Question: 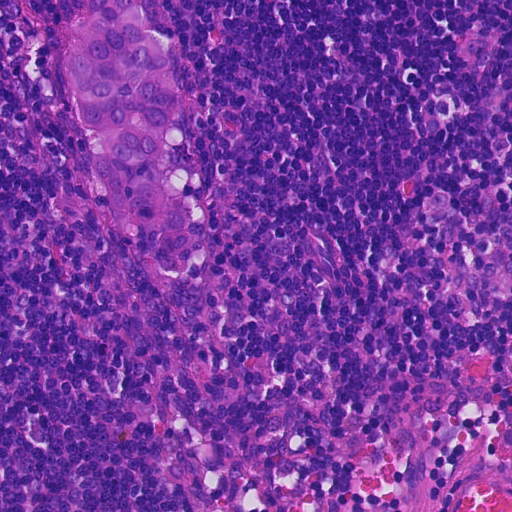
Lymph node section stained with H&E, from a whole-slide image of a breast-cancer sentinel node. Magnification about 20×, about 0.23 mm across the frame.
About how much of this crop is taken up by metastatic carcinoma?

Choices:
 (A) none: no tumour is outlined
 (B) about 50% or more
 (C) about 25% to 45%
 (D) about 5% or less
 (E) about 10% to 20%

Answer: (E) about 10% to 20%
About 10% of the field is tumour.
Metastatic tumour outline, simplified to 16 points and listed clockwise in crop pixels (x, y): (90, 0), (140, 0), (170, 46), (181, 96), (152, 168), (164, 189), (188, 199), (190, 224), (184, 232), (159, 234), (114, 214), (75, 122), (76, 104), (64, 83), (62, 58), (69, 33).